Image:
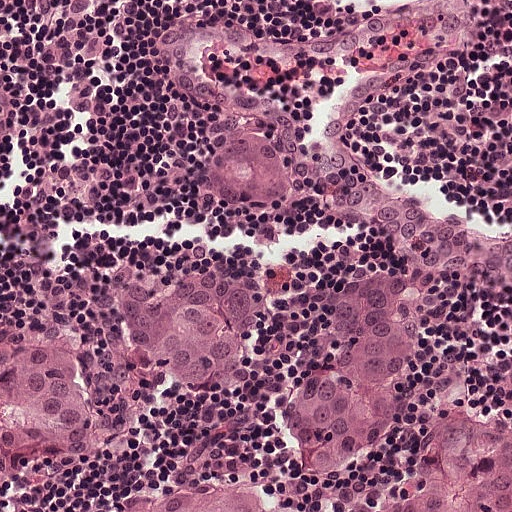
A 0.25-mm field of an H&E-stained sentinel lymph node from a breast-cancer patient (whole-slide image), shown at about 20×.
Question:
Describe where the metastatic carcinoma lies in this crop.
Answer:
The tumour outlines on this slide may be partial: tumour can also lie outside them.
Outlines of five tumour regions, largest first (closed clockwise paths, crop pixels): region 1: (381, 260), (398, 262), (410, 272), (417, 372), (388, 441), (373, 458), (346, 476), (307, 478), (290, 468), (278, 447), (280, 410), (298, 357), (347, 278); region 2: (224, 258), (261, 278), (261, 330), (250, 382), (210, 393), (185, 393), (154, 381), (144, 370), (136, 346), (112, 318), (105, 303), (100, 284), (106, 261), (132, 275), (177, 272); region 3: (54, 311), (70, 312), (83, 322), (107, 386), (104, 460), (26, 460), (0, 465), (0, 374), (11, 364), (31, 322); region 4: (494, 411), (511, 414), (511, 506), (500, 511), (395, 511), (416, 456), (427, 444), (442, 414), (488, 416); region 5: (189, 484), (197, 484), (226, 488), (252, 487), (276, 500), (286, 511), (130, 511), (132, 499), (141, 491), (176, 491), (188, 487).
The annotated tumour makes up about 25% of the crop.

Image:
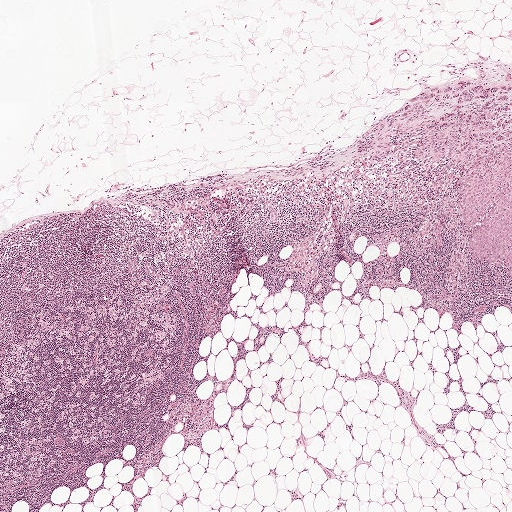
A 2.0-mm field of an H&E-stained sentinel lymph node from a breast-cancer patient (whole-slide image), shown at about 2.5×.
Question:
Describe where the metastatic carcinoma lies in this crop.
Answer:
Metastatic tumour outline, simplified to 16 points and listed clockwise in crop pixels (x, y): (450, 80), (478, 85), (511, 82), (511, 273), (504, 274), (467, 253), (468, 236), (456, 189), (460, 171), (446, 163), (413, 161), (412, 145), (423, 132), (394, 115), (401, 104), (429, 85).
The annotated tumour makes up about 5% of the crop.

Image:
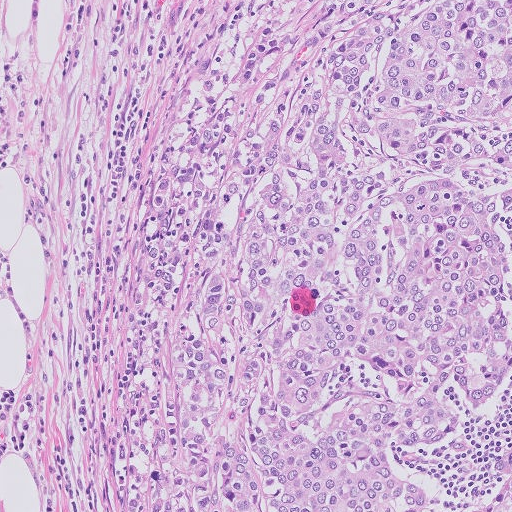
Lymph node section stained with H&E, from a whole-slide image of a breast-cancer sentinel node. Magnification about 10×, about 0.51 mm across the frame.
Question:
Describe where the metastatic carcinoma lies in this crop.
Answer:
Metastatic tumour outline, simplified to 6 points and listed clockwise in crop pixels (x, y): (200, 0), (511, 0), (511, 511), (97, 511), (74, 421), (101, 231).
Tumour covers about 80% of the frame.

Image:
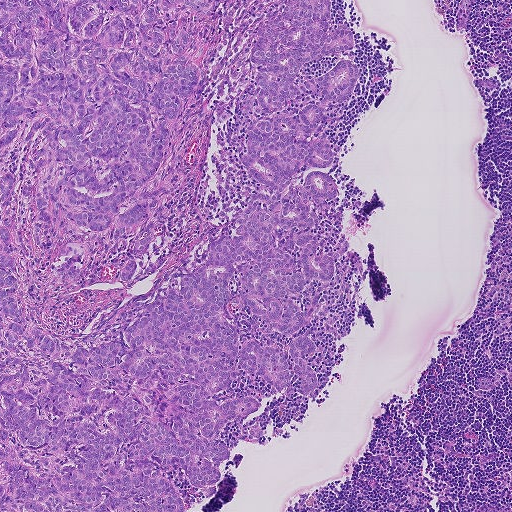
Lymph node section stained with H&E, from a whole-slide image of a breast-cancer sentinel node. Magnification about 5×, about 0.93 mm across the frame.
Question:
Describe where the metastatic carcinoma lies in this crop.
Answer:
Metastatic tumour outline, simplified to 20 points and listed clockwise in crop pixels (x, y): (0, 0), (331, 0), (355, 36), (361, 76), (323, 134), (339, 196), (318, 234), (350, 246), (348, 294), (322, 291), (318, 391), (285, 399), (242, 370), (219, 397), (284, 430), (239, 440), (214, 487), (167, 470), (185, 510), (0, 511).
The annotated tumour makes up about 60% of the crop.